Question: 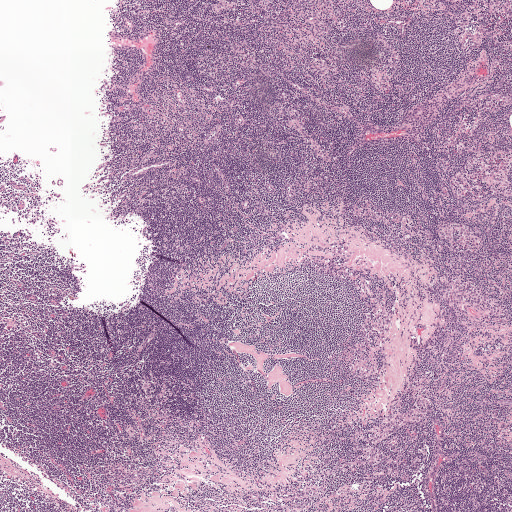
At roughly what magnification is this field shown?

Choices:
 (A) about 20×
 (B) about 10×
 (C) about 40×
 (D) about 5×
 (E) about 2.5×

Answer: (E) about 2.5×
Lymph node section stained with H&E, from a whole-slide image of a breast-cancer sentinel node. Magnification about 2.5×, about 2.0 mm across the frame.